H&E-stained section of a sentinel lymph node (breast cancer), from a whole-slide image, viewed at about 5×: the field is about 1 mm across.
Image:
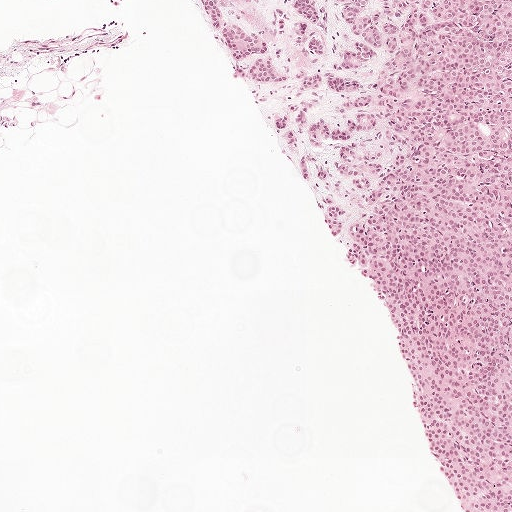
Question:
Where is the metastatic tumour in this field?
Answer:
Metastatic tumour outline, simplified to 8 points and listed clockwise in crop pixels (x, y): (511, 0), (511, 511), (466, 511), (456, 499), (387, 302), (344, 260), (323, 205), (196, 2).
About 35% of this field is tumour.